Image:
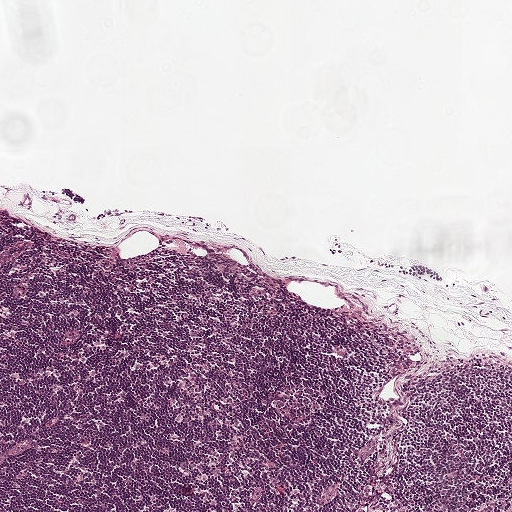
This is a crop of a whole-slide image: an H&E-stained breast-cancer sentinel lymph node section at roughly 5× magnification (the crop spans about 1 mm).
Question:
Is there metastatic carcinoma in this field?
Answer:
No, this field holds no outlined metastasis.